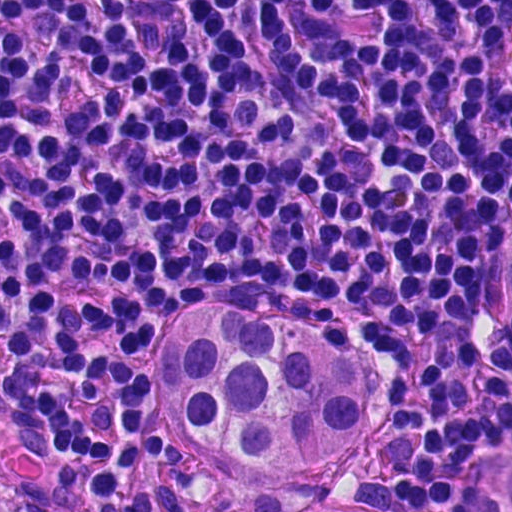
A 0.12-mm field of an H&E-stained sentinel lymph node from a breast-cancer patient (whole-slide image), shown at about 40×.
Boundaries of three metastatic tumour regions, simplified and listed clockwise, largest first: region 1: (217, 295), (327, 324), (375, 351), (398, 401), (375, 449), (328, 476), (271, 474), (221, 456), (177, 425), (144, 363), (165, 313); region 2: (502, 435), (511, 438), (511, 511), (463, 511), (468, 477); region 3: (511, 230), (511, 369), (494, 323), (501, 234).
About 15% of the image area is annotated as tumour.